This is a crop of a whole-slide image: an H&E-stained breast-cancer sentinel lymph node section at roughly 2.5× magnification (the crop spans about 2.0 mm).
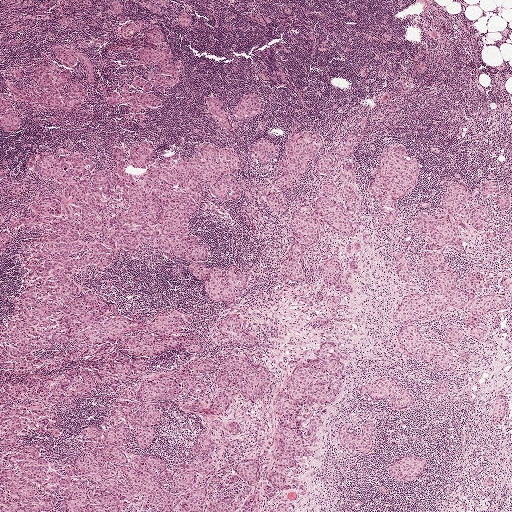
This field holds annotated metastatic tumour.
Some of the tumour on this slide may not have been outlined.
Boundaries of eight metastatic tumour regions, simplified and listed clockwise, largest first: region 1: (73, 220), (83, 242), (113, 258), (71, 270), (81, 292), (116, 302), (131, 320), (187, 311), (193, 321), (180, 334), (197, 329), (203, 351), (117, 350), (48, 372), (0, 365), (0, 324), (15, 316), (30, 281), (22, 266), (54, 221); region 2: (331, 340), (349, 353), (343, 386), (315, 433), (316, 443), (310, 446), (315, 454), (297, 454), (296, 469), (290, 473), (286, 489), (270, 498), (262, 493), (268, 483), (267, 473), (274, 465), (273, 437), (277, 420), (270, 403), (290, 373), (315, 360), (322, 342); region 3: (466, 182), (468, 211), (466, 217), (462, 219), (467, 226), (465, 229), (458, 227), (464, 239), (461, 252), (450, 245), (437, 252), (444, 256), (449, 268), (456, 273), (456, 285), (477, 269), (483, 271), (485, 280), (473, 299), (460, 310), (449, 306), (428, 319), (399, 325), (394, 322), (392, 316), (399, 299), (412, 290), (430, 293), (434, 283), (430, 276), (432, 268), (422, 259), (430, 238), (415, 231), (412, 224), (422, 212), (443, 213), (442, 197), (450, 183); region 4: (404, 143), (409, 155), (420, 159), (421, 167), (415, 188), (407, 192), (404, 198), (397, 199), (399, 217), (395, 225), (392, 227), (383, 224), (385, 216), (377, 211), (379, 199), (369, 189), (372, 173), (380, 155), (389, 144); region 5: (296, 131), (317, 133), (321, 138), (320, 149), (312, 162), (306, 164), (302, 177), (286, 188), (284, 209), (281, 211), (276, 211), (269, 206), (266, 197), (274, 188), (275, 179), (284, 161), (286, 141); region 6: (39, 66), (60, 71), (72, 71), (72, 76), (62, 89), (61, 95), (64, 98), (66, 88), (73, 82), (76, 81), (80, 83), (84, 91), (84, 96), (80, 107), (73, 110), (63, 107), (53, 110), (37, 101), (38, 89), (31, 78), (32, 72); region 7: (391, 376), (400, 386), (410, 392), (415, 400), (413, 407), (408, 410), (400, 410), (388, 406), (388, 397), (377, 403), (372, 401), (370, 396), (358, 392), (359, 388), (365, 383); region 8: (401, 455), (422, 457), (427, 463), (426, 471), (412, 482), (394, 479), (387, 468).
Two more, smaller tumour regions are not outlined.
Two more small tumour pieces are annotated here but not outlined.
The annotated tumour makes up about 15% of the crop.